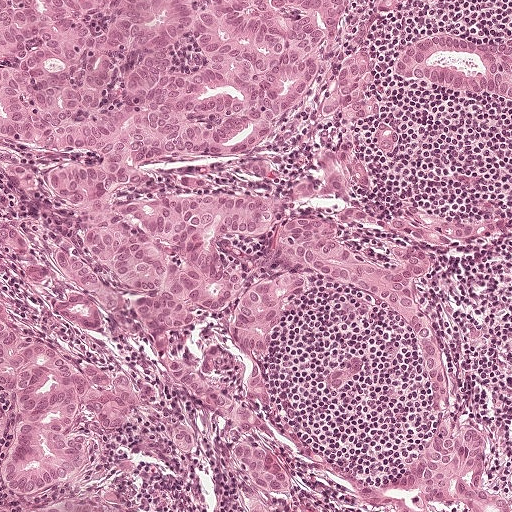
H&E-stained section of a sentinel lymph node (breast cancer), from a whole-slide image, viewed at about 10×: the field is about 0.5 mm across.
This field holds annotated metastatic tumour.
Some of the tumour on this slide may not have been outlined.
Boundaries of two metastatic tumour regions, simplified and listed clockwise, largest first: region 1: (0, 296), (22, 332), (122, 370), (134, 383), (136, 400), (127, 426), (114, 433), (106, 433), (87, 411), (78, 410), (73, 428), (85, 430), (86, 447), (68, 477), (46, 491), (6, 491), (0, 487), (0, 472), (16, 456), (18, 400), (4, 392); region 2: (0, 404), (7, 410), (7, 414), (7, 426), (0, 436).
About 5% of the image area is annotated as tumour.